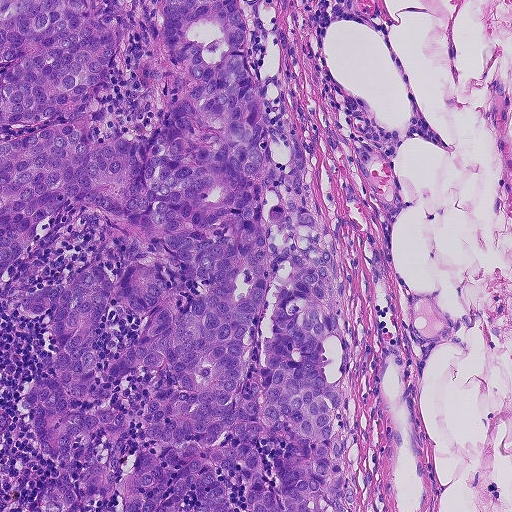
This is a crop of a whole-slide image: an H&E-stained breast-cancer sentinel lymph node section at roughly 10× magnification (the crop spans about 0.46 mm).
Metastatic tumour outline, simplified to 24 points and listed clockwise in crop pixels (x, y): (0, 0), (234, 0), (334, 252), (351, 511), (251, 511), (224, 483), (232, 511), (123, 511), (118, 493), (23, 511), (52, 469), (16, 402), (53, 366), (52, 308), (8, 304), (96, 263), (111, 227), (66, 205), (0, 285), (0, 144), (66, 119), (0, 124), (21, 58), (3, 61).
The annotated tumour makes up about 55% of the crop.